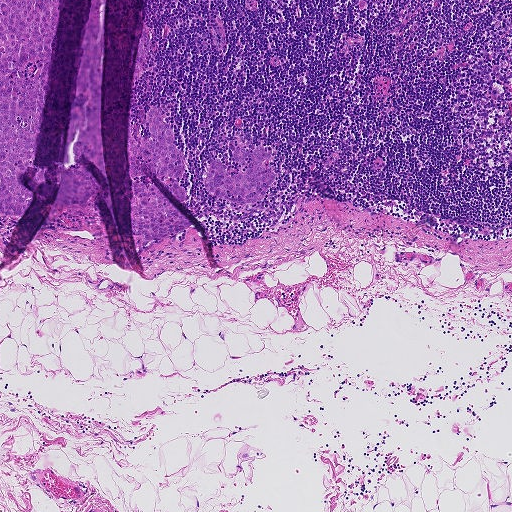
Lymph node section stained with H&E, from a whole-slide image of a breast-cancer sentinel node. Magnification about 5×, about 0.93 mm across the frame.
Question: Show where the tumour is in this image.
Answer: Boundaries of three metastatic tumour regions, simplified and listed clockwise, largest first: region 1: (0, 0), (58, 0), (31, 160), (16, 178), (17, 186), (30, 194), (30, 202), (19, 214), (0, 214); region 2: (156, 104), (173, 130), (184, 161), (181, 177), (170, 180), (184, 189), (191, 210), (156, 167), (139, 163), (139, 169), (191, 224), (167, 239), (150, 240), (142, 238), (133, 225), (128, 176), (129, 120), (130, 122), (138, 122), (143, 138), (152, 139), (147, 133), (146, 116), (148, 107); region 3: (238, 144), (251, 151), (257, 146), (265, 146), (272, 156), (265, 160), (264, 164), (275, 174), (274, 181), (268, 186), (261, 201), (239, 203), (224, 201), (206, 192), (203, 185), (204, 177), (214, 156), (226, 166), (228, 174), (243, 173), (250, 158), (244, 164), (236, 163), (231, 157).
About 5% of the image area is annotated as tumour.